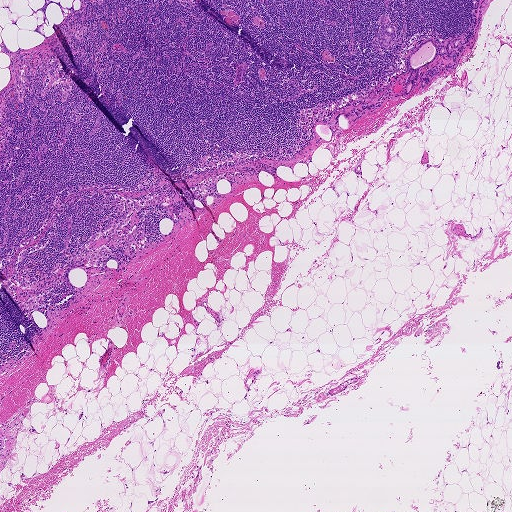
H&E-stained section of a sentinel lymph node (breast cancer), from a whole-slide image, viewed at about 2.5×: the field is about 1.9 mm across.
Outlines of three tumour regions, largest first (closed clockwise paths, crop pixels): region 1: (429, 38), (433, 38), (437, 46), (446, 46), (453, 39), (461, 38), (460, 44), (454, 49), (457, 52), (456, 60), (450, 61), (446, 54), (437, 56), (432, 62), (419, 70), (418, 76), (414, 81), (412, 89), (407, 94), (404, 91), (410, 73), (406, 68), (406, 57), (420, 43); region 2: (382, 16), (388, 17), (390, 24), (395, 27), (393, 43), (388, 47), (382, 47), (377, 40), (377, 32), (381, 24), (378, 18); region 3: (434, 65), (436, 65), (440, 68), (440, 73), (433, 77), (428, 77), (429, 81), (428, 83), (422, 88), (418, 82), (419, 79), (425, 76), (424, 75), (426, 71).
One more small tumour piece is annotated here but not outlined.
Tumour covers under 5% of the frame.